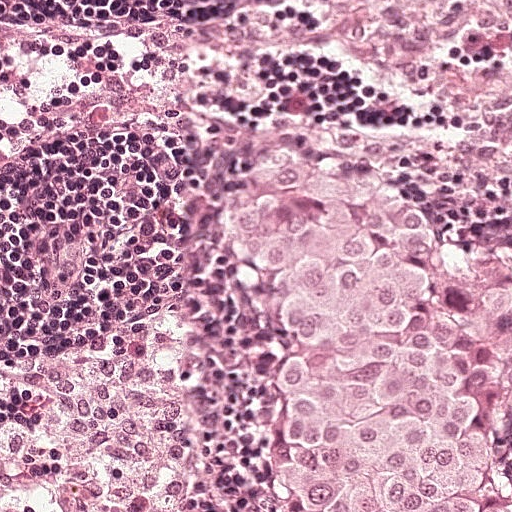
H&E-stained section of a sentinel lymph node (breast cancer), from a whole-slide image, viewed at about 20×: the field is about 0.25 mm across.
Metastatic tumour outline, simplified to 15 points and listed clockwise in crop pixels (x, y): (267, 136), (356, 143), (406, 175), (433, 230), (481, 259), (511, 259), (511, 436), (481, 441), (490, 511), (258, 511), (272, 480), (258, 430), (258, 348), (212, 236), (212, 182).
About 35% of the image area is annotated as tumour.